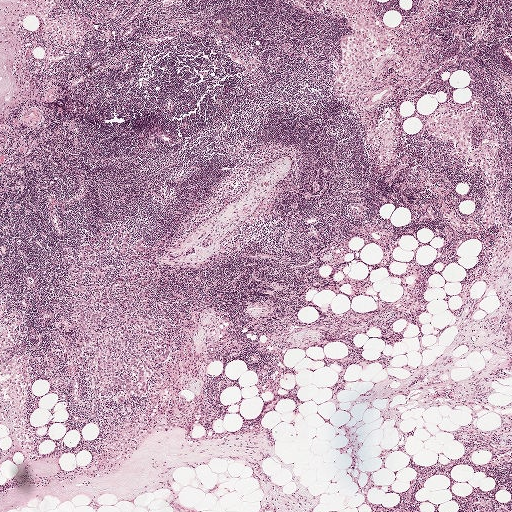
This is a crop of a whole-slide image: an H&E-stained breast-cancer sentinel lymph node section at roughly 2.5× magnification (the crop spans about 2.0 mm).
One metastatic tumour region; its boundary, reduced to 24 corners and listed clockwise: (117, 231), (133, 234), (133, 249), (136, 240), (147, 237), (144, 245), (159, 247), (161, 280), (150, 307), (166, 345), (171, 341), (166, 360), (154, 364), (147, 394), (139, 395), (136, 389), (125, 404), (99, 398), (62, 347), (77, 336), (64, 258), (81, 265), (83, 245), (111, 244).
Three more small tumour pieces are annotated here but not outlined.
Tumour covers about 5% of the frame.